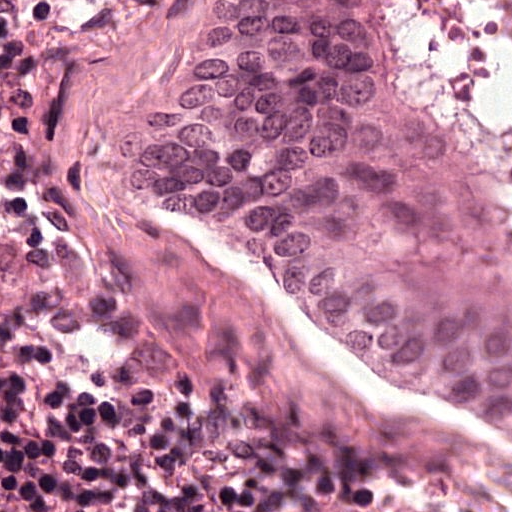
Lymph node section stained with H&E, from a whole-slide image of a breast-cancer sentinel node. Magnification about 40×, about 0.12 mm across the frame.
Tumour region outline (a closed clockwise path, crop pixels): (396, 0), (407, 79), (451, 133), (461, 226), (492, 289), (511, 304), (511, 427), (448, 441), (407, 420), (351, 339), (264, 292), (217, 242), (117, 186), (107, 129), (211, 1).
Tumour covers about 40% of the frame.